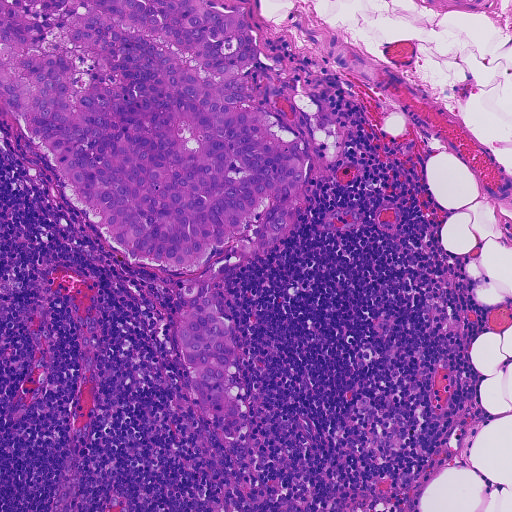
This is a crop of a whole-slide image: an H&E-stained breast-cancer sentinel lymph node section at roughly 10× magnification (the crop spans about 0.46 mm).
Question: Which parts of this field are metastatic tumour? Answer with the outline of each region, in pixels.
Answer: Boundaries of two metastatic tumour regions, simplified and listed clockwise, largest first: region 1: (0, 0), (204, 0), (242, 11), (260, 49), (236, 107), (262, 110), (268, 128), (297, 140), (303, 175), (293, 222), (256, 251), (258, 220), (244, 225), (197, 271), (144, 266), (74, 206), (4, 107); region 2: (207, 295), (217, 303), (230, 325), (236, 350), (221, 385), (227, 396), (239, 401), (240, 413), (237, 418), (224, 418), (202, 409), (182, 363), (183, 354), (177, 343), (176, 330), (180, 318), (194, 298).
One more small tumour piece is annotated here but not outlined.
About 25% of the image area is annotated as tumour.